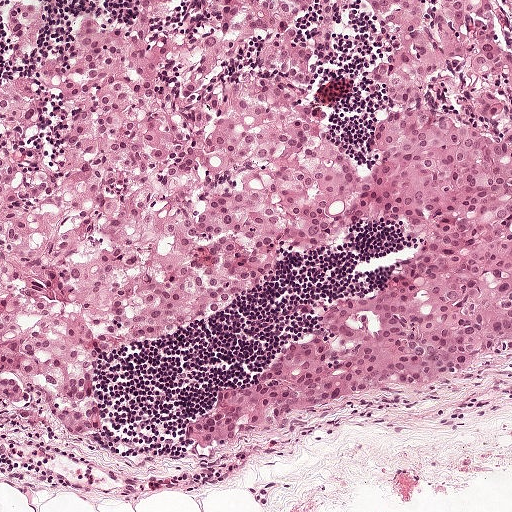
Lymph node section stained with H&E, from a whole-slide image of a breast-cancer sentinel node. Magnification about 10×, about 0.5 mm across the frame.
Question: Is any metastatic breast cancer visible in this crop?
Answer: Yes.
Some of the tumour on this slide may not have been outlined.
Boundaries of two metastatic tumour regions, simplified and listed clockwise, largest first: region 1: (13, 0), (41, 0), (77, 40), (99, 2), (125, 19), (130, 0), (186, 0), (192, 13), (203, 0), (306, 0), (366, 160), (340, 231), (204, 319), (114, 361), (93, 431), (2, 428), (0, 67), (20, 56); region 2: (372, 0), (511, 0), (506, 339), (430, 385), (332, 394), (237, 436), (192, 434), (213, 381), (328, 300), (406, 289), (433, 266), (425, 249), (362, 205), (382, 108), (370, 86), (384, 30).
The annotated tumour makes up about 70% of the crop.